Question: 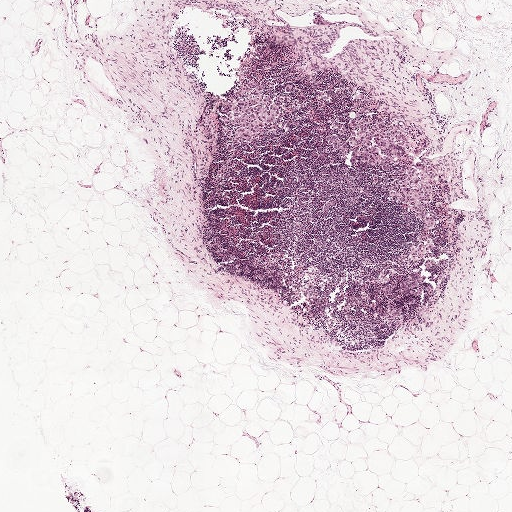
Lymph node section stained with H&E, from a whole-slide image of a breast-cancer sentinel node. Magnification about 2.5×, about 2.0 mm across the frame.
Roughly what share of this field is metastatic tumour?

Choices:
 (A) about 50% or more
 (B) about 25% to 45%
 (C) about 5% or less
 (D) about 10% to 20%
 (E) none: no tumour is outlined

Answer: (C) about 5% or less
Eight metastatic tumour regions, each outlined as a closed clockwise path in crop pixels (x, y), largest first: region 1: (364, 93), (374, 101), (374, 120), (381, 122), (386, 118), (385, 122), (388, 125), (400, 123), (410, 143), (420, 137), (426, 137), (429, 146), (424, 148), (410, 146), (406, 152), (419, 150), (422, 154), (409, 154), (416, 159), (407, 159), (401, 166), (392, 165), (387, 170), (376, 164), (366, 168), (368, 160), (353, 154), (352, 150), (358, 148), (349, 143), (348, 140), (356, 137), (357, 127), (350, 122), (355, 120), (357, 110), (364, 105), (355, 103), (352, 95); region 2: (251, 82), (256, 84), (262, 93), (269, 97), (278, 106), (277, 131), (271, 130), (271, 126), (259, 129), (249, 142), (245, 144), (233, 142), (236, 130), (241, 126), (232, 124), (227, 119), (227, 116), (223, 109), (225, 106), (230, 101), (238, 101), (238, 91); region 3: (423, 162), (430, 166), (437, 177), (439, 190), (438, 192), (434, 190), (434, 185), (429, 179), (428, 180), (432, 187), (432, 200), (427, 209), (435, 222), (434, 228), (428, 231), (422, 229), (422, 220), (415, 218), (406, 209), (408, 203), (398, 203), (396, 197), (388, 192), (388, 189), (391, 182), (396, 181), (397, 186), (399, 183), (397, 178), (401, 177), (405, 179), (407, 173), (405, 169), (409, 166), (412, 167), (421, 177), (419, 169), (414, 164); region 4: (435, 231), (438, 232), (438, 235), (433, 236), (436, 241), (421, 259), (415, 260), (408, 254), (408, 250), (410, 247), (418, 247), (422, 242), (418, 238), (420, 235), (427, 236); region 5: (331, 135), (336, 135), (346, 145), (345, 152), (341, 153), (338, 150), (334, 150), (332, 147), (327, 145), (325, 138); region 6: (394, 304), (397, 304), (398, 305), (396, 308), (397, 308), (399, 308), (401, 308), (401, 311), (401, 313), (399, 314), (395, 317), (391, 318), (387, 317), (386, 314), (384, 313), (385, 310), (389, 307), (390, 305); region 7: (318, 93), (325, 93), (330, 96), (331, 99), (331, 101), (330, 103), (328, 103), (325, 101), (324, 107), (321, 107), (318, 104), (318, 102), (319, 101), (317, 98); region 8: (392, 282), (396, 284), (396, 286), (392, 290), (390, 294), (388, 295), (381, 295), (380, 294), (380, 291), (385, 286), (391, 284).
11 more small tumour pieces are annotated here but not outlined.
About 5% of the field is tumour.